H&E-stained section of a sentinel lymph node (breast cancer), from a whole-slide image, viewed at about 20×: the field is about 0.25 mm across.
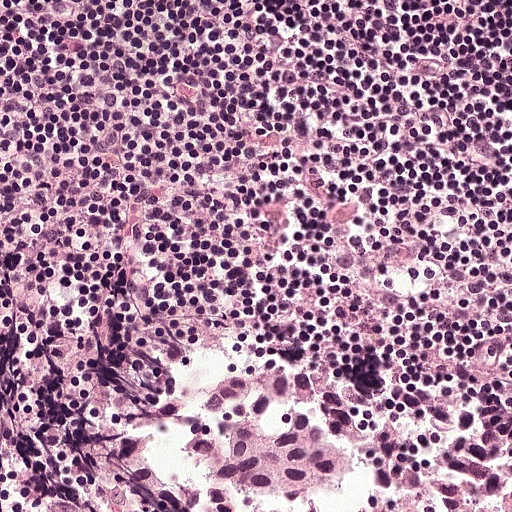
Tumour region outline (a closed clockwise path, crop pixels): (230, 364), (362, 369), (442, 420), (511, 436), (511, 511), (215, 511), (189, 472), (176, 430), (203, 382).
About 15% of the image area is annotated as tumour.